Question: 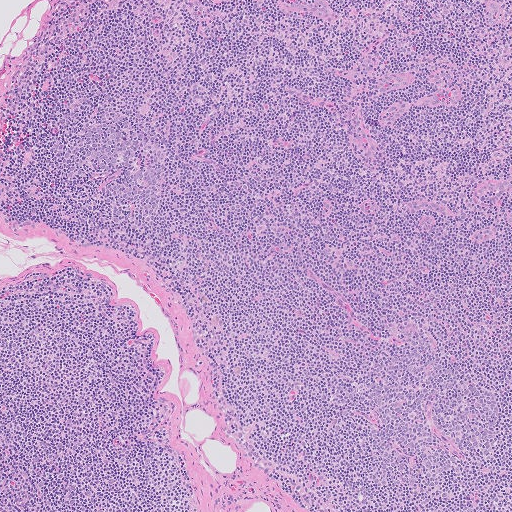
About what magnification does this crop show?

Choices:
 (A) about 5×
 (B) about 40×
 (C) about 10×
 (D) about 20×
 (E) about 2.5×

Answer: (A) about 5×
Lymph node section stained with H&E, from a whole-slide image of a breast-cancer sentinel node. Magnification about 5×, about 1.0 mm across the frame.